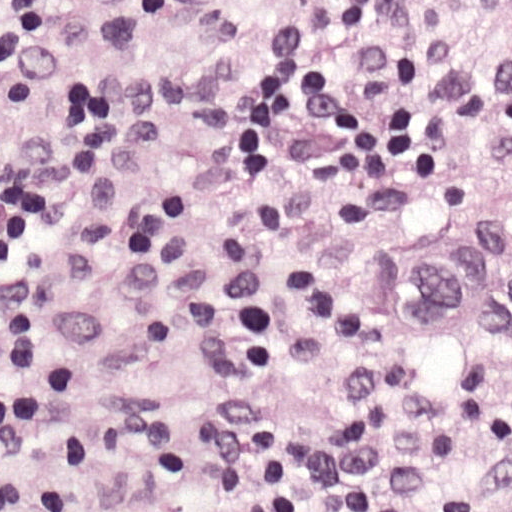
Lymph node section stained with H&E, from a whole-slide image of a breast-cancer sentinel node. Magnification about 40×, about 0.12 mm across the frame.
One metastatic tumour region; its boundary, reduced to 6 corners and listed clockwise: (457, 202), (511, 273), (511, 289), (441, 340), (330, 321), (344, 220).
Tumour covers about 5% of the frame.